Image:
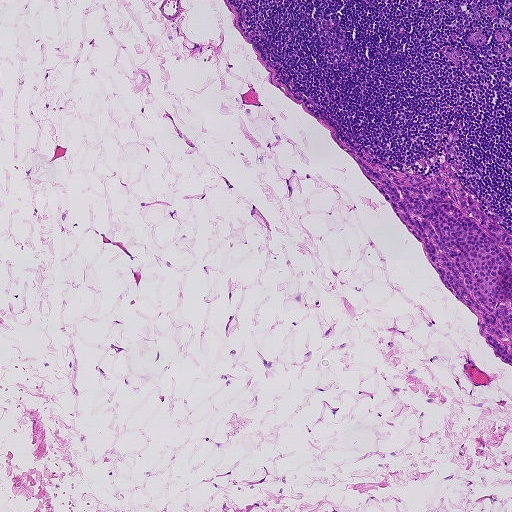
This is a crop of a whole-slide image: an H&E-stained breast-cancer sentinel lymph node section at roughly 5× magnification (the crop spans about 0.93 mm).
Question:
Does this lymph node field contain metastatic tumour?
Answer:
Yes.
The outlined metastatic tumour's edge, as a closed clockwise path of 11 points: (331, 134), (351, 153), (368, 162), (447, 177), (511, 235), (511, 366), (494, 354), (477, 330), (472, 312), (446, 289), (420, 242).
About 5% of the image area is annotated as tumour.

Image:
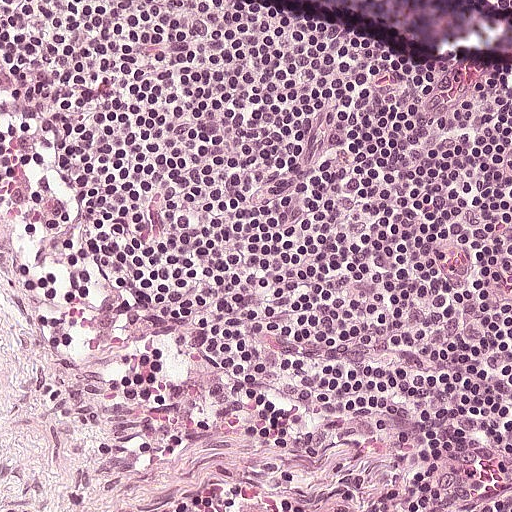
A 0.25-mm field of an H&E-stained sentinel lymph node from a breast-cancer patient (whole-slide image), shown at about 20×.
Question:
Does this lymph node field contain metastatic tumour?
Answer:
No, this field holds no outlined metastasis.

Image:
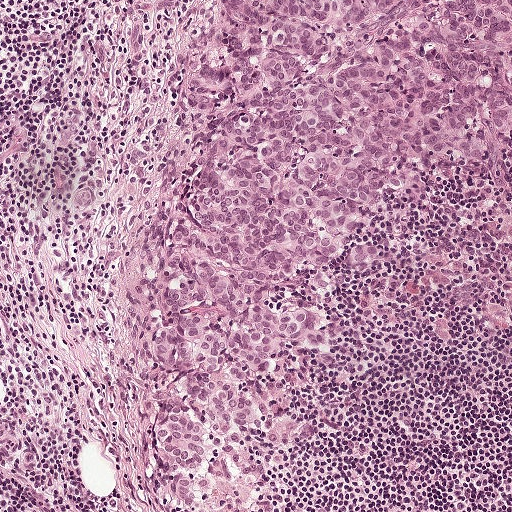
H&E-stained section of a sentinel lymph node (breast cancer), from a whole-slide image, viewed at about 10×: the field is about 0.5 mm across.
Question:
Does this lymph node field contain metastatic tumour?
Answer:
Yes.
Tumour region outline (a closed clockwise path, crop pixels): (511, 0), (511, 174), (456, 202), (340, 308), (311, 450), (280, 511), (148, 510), (143, 282), (173, 214), (183, 61), (212, 1).
About 50% of the image area is annotated as tumour.

Image:
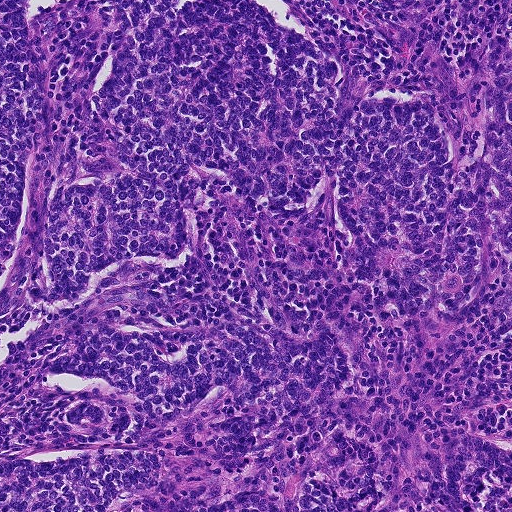
H&E-stained section of a sentinel lymph node (breast cancer), from a whole-slide image, viewed at about 10×: the field is about 0.46 mm across.
Question:
Does this lymph node field contain metastatic tumour?
Answer:
Yes.
Two metastatic tumour regions, each outlined as a closed clockwise path in crop pixels (x, y), largest first: region 1: (0, 0), (268, 0), (367, 94), (443, 121), (473, 223), (460, 166), (511, 59), (511, 282), (475, 231), (462, 324), (365, 300), (336, 198), (264, 219), (199, 172), (181, 267), (111, 293), (110, 319), (336, 339), (357, 388), (226, 487), (391, 468), (381, 496), (0, 511); region 2: (459, 424), (511, 435), (511, 478), (486, 476), (462, 496), (467, 511), (447, 511), (423, 469), (430, 436).
The annotated tumour makes up about 70% of the crop.